This is a crop of a whole-slide image: an H&E-stained breast-cancer sentinel lymph node section at roughly 20× magnification (the crop spans about 0.25 mm).
Question: 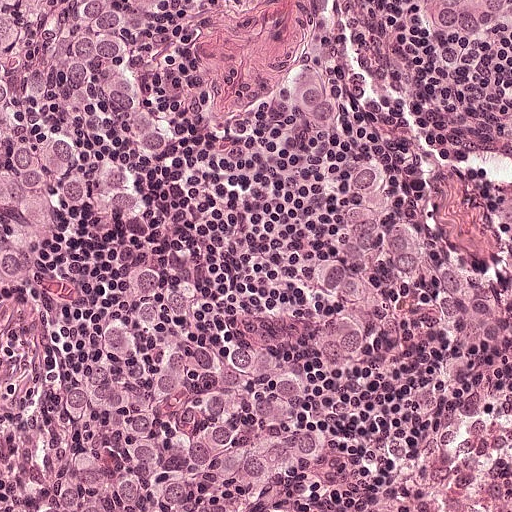
About how much of this crop is taken up by metastatic carcinoma?

Choices:
 (A) about 5% or less
 (B) none: no tumour is outlined
 (C) about 25% to 45%
 (D) about 10% to 20%
 (E) about 50% or more

Answer: (C) about 25% to 45%
About 45% of the field is tumour.
Five metastatic tumour regions, each outlined as a closed clockwise path in crop pixels (x, y), largest first: region 1: (139, 256), (170, 262), (266, 341), (324, 424), (324, 454), (316, 462), (241, 484), (216, 508), (0, 511), (0, 390), (97, 346); region 2: (0, 0), (180, 0), (164, 66), (168, 132), (132, 232), (3, 312); region 3: (286, 60), (310, 64), (325, 74), (338, 104), (328, 140), (344, 157), (375, 166), (390, 179), (388, 220), (412, 224), (428, 252), (430, 280), (422, 293), (402, 302), (388, 348), (378, 359), (348, 367), (316, 362), (303, 350), (303, 306), (331, 222), (331, 193), (322, 160), (270, 120); region 4: (494, 0), (490, 4), (478, 45), (462, 49), (448, 49), (403, 32), (403, 29), (396, 28), (381, 12), (378, 1); region 5: (511, 78), (511, 116), (508, 116), (508, 115), (504, 109), (504, 107), (503, 104), (503, 101), (502, 101), (502, 100), (500, 100), (500, 90), (502, 88), (504, 82), (506, 82), (508, 79).